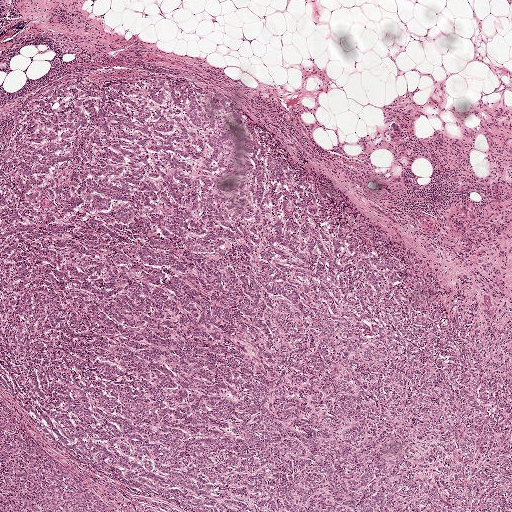
A 2.0-mm field of an H&E-stained sentinel lymph node from a breast-cancer patient (whole-slide image), shown at about 2.5×.
One metastatic tumour region; its boundary, reduced to 14 corners and listed clockwise: (157, 83), (225, 120), (211, 189), (229, 204), (248, 189), (258, 130), (306, 185), (360, 214), (427, 275), (511, 313), (511, 511), (0, 511), (2, 139), (78, 84).
The annotated tumour makes up about 65% of the crop.